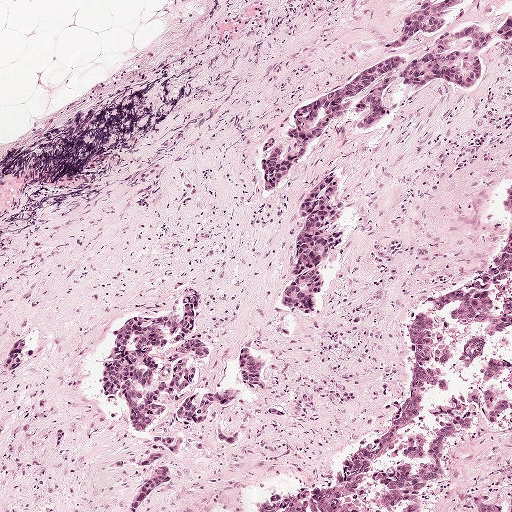
This is a crop of a whole-slide image: an H&E-stained breast-cancer sentinel lymph node section at roughly 5× magnification (the crop spans about 1 mm).
Question: Trace the edge of each tumour region in this crop, as (x, y) pixel points.
Answer: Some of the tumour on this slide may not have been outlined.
The outlined metastatic tumour's edge, as a closed clockwise path of 24 points: (511, 18), (511, 37), (495, 41), (485, 51), (472, 87), (426, 83), (411, 92), (381, 125), (356, 130), (337, 127), (306, 150), (287, 180), (260, 196), (264, 175), (257, 155), (262, 136), (286, 136), (300, 105), (393, 60), (422, 52), (437, 40), (462, 36), (478, 28), (497, 32).
About 5% of the image area is annotated as tumour.